Lymph node section stained with H&E, from a whole-slide image of a breast-cancer sentinel node. Magnification about 20×, about 0.26 mm across the frame.
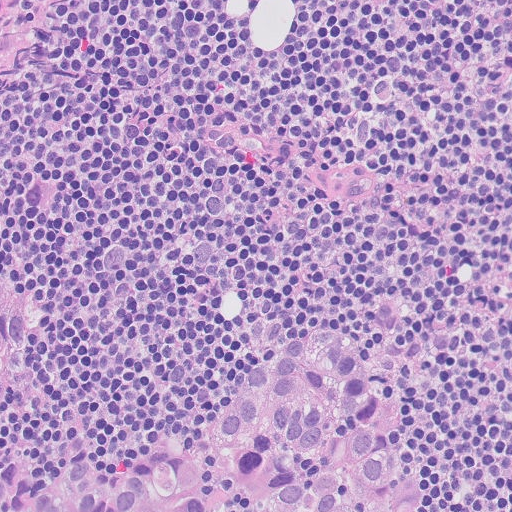
Outlines of two tumour regions, largest first (closed clockwise paths, crop pixels): region 1: (291, 328), (342, 328), (374, 356), (398, 406), (396, 433), (420, 482), (419, 511), (22, 511), (36, 486), (83, 450), (194, 430), (225, 386); region 2: (0, 257), (30, 276), (34, 306), (34, 334), (28, 360), (0, 397).
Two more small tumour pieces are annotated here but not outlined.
About 20% of the image area is annotated as tumour.